Question: 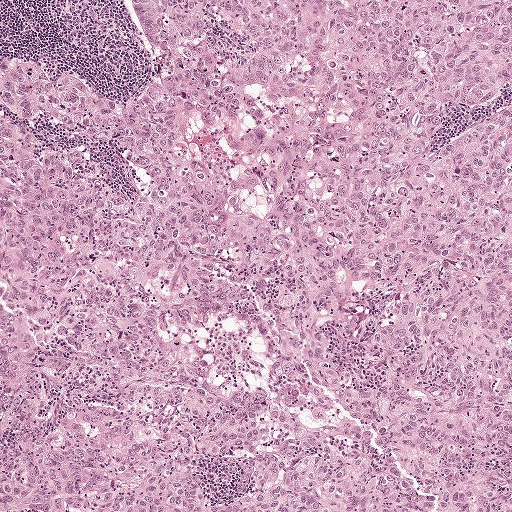
A 1-mm field of an H&E-stained sentinel lymph node from a breast-cancer patient (whole-slide image), shown at about 5×.
Roughly what share of this field is metastatic tumour?

Choices:
 (A) about 50% or more
 (B) none: no tumour is outlined
 (C) about 25% to 45%
 (D) about 5% or less
 (E) about 10% to 20%

Answer: (A) about 50% or more
About 95% of the field is tumour.
Tumour region outline (a closed clockwise path, crop pixels): (130, 0), (511, 0), (511, 80), (479, 108), (451, 109), (432, 152), (511, 110), (511, 511), (0, 511), (5, 61), (24, 59), (48, 80), (126, 102), (168, 70).